Question: 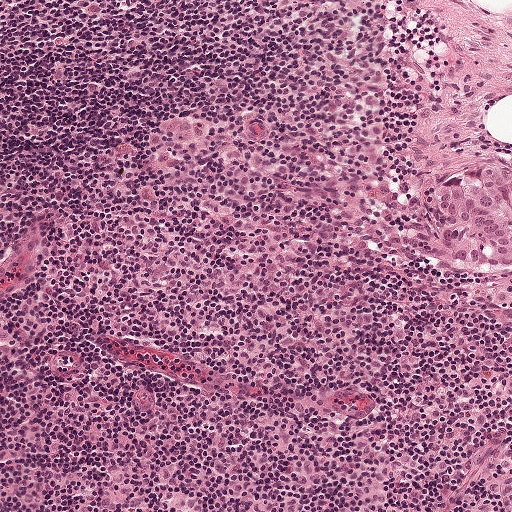
This is a crop of a whole-slide image: an H&E-stained breast-cancer sentinel lymph node section at roughly 10× magnification (the crop spans about 0.5 mm).
Roughly what share of this field is metastatic tumour?

Choices:
 (A) none: no tumour is outlined
 (B) about 50% or more
 (C) about 5% or less
 (D) about 25% to 45%
 (E) about 10% to 20%

Answer: (C) about 5% or less
About 5% of the field is tumour.
The outlined metastatic tumour's edge, as a closed clockwise path of 8 points: (499, 168), (511, 174), (511, 278), (450, 275), (435, 256), (396, 230), (422, 194), (454, 175).